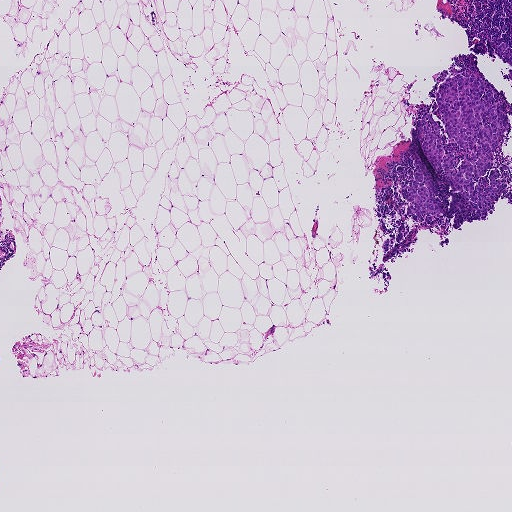
A 1.9-mm field of an H&E-stained sentinel lymph node from a breast-cancer patient (whole-slide image), shown at about 2.5×.
Two metastatic tumour regions, each outlined as a closed clockwise path in crop pixels (x, y), largest first: region 1: (456, 72), (476, 74), (498, 89), (506, 114), (508, 130), (494, 151), (492, 168), (511, 165), (511, 173), (505, 170), (499, 179), (511, 191), (511, 205), (498, 198), (487, 219), (454, 230), (453, 215), (425, 225), (407, 217), (409, 235), (383, 252), (383, 242), (398, 230), (395, 219), (405, 215), (408, 205), (396, 165), (415, 170), (410, 144), (424, 110), (439, 124), (443, 150), (447, 147), (442, 122), (432, 111), (436, 91); region 2: (500, 42), (507, 43), (511, 48), (511, 67), (510, 65), (501, 60), (497, 56), (495, 51), (496, 46).
About 5% of the image area is annotated as tumour.